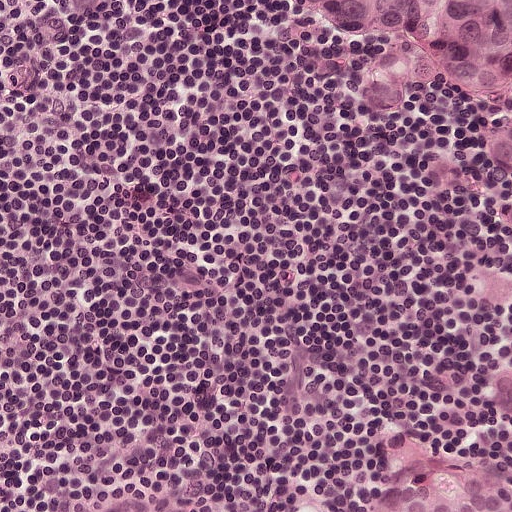
A 0.25-mm field of an H&E-stained sentinel lymph node from a breast-cancer patient (whole-slide image), shown at about 20×.
Metastatic tumour is annotated in this field.
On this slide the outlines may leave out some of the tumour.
Outlines of three tumour regions, largest first (closed clockwise paths, crop pixels): region 1: (511, 0), (511, 187), (475, 162), (470, 115), (452, 95), (434, 93), (434, 110), (414, 124), (370, 124), (345, 95), (344, 48), (252, 2); region 2: (387, 438), (418, 442), (477, 464), (511, 466), (511, 511), (361, 511), (372, 494); region 3: (135, 492), (149, 492), (156, 494), (172, 504), (176, 511), (99, 511), (106, 504), (116, 495).
About 15% of the image area is annotated as tumour.